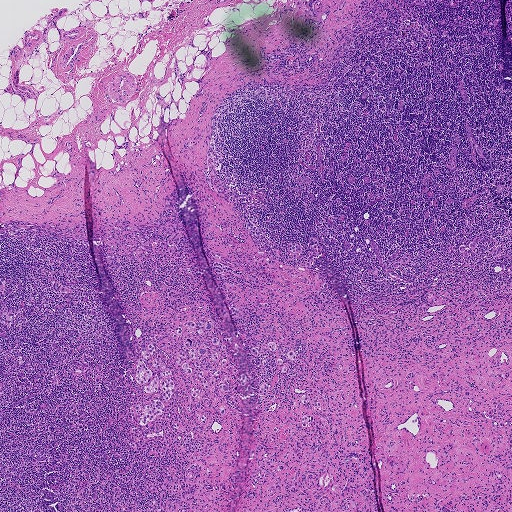
H&E-stained section of a sentinel lymph node (breast cancer), from a whole-slide image, viewed at about 2.5×: the field is about 1.9 mm across.
Outlines of the eight largest metastatic tumour regions, each a closed clockwise path in crop pixels (x, y), largest first: region 1: (150, 344), (154, 345), (156, 352), (153, 355), (150, 354), (149, 359), (159, 360), (171, 371), (174, 388), (168, 401), (165, 401), (163, 398), (163, 391), (156, 392), (165, 407), (165, 410), (163, 414), (156, 416), (154, 420), (141, 425), (136, 421), (131, 422), (129, 415), (137, 403), (143, 404), (144, 385), (139, 384), (134, 379), (135, 364), (136, 360), (142, 358), (140, 350); region 2: (218, 337), (226, 347), (224, 349), (217, 346), (218, 352), (228, 363), (224, 366), (218, 360), (213, 362), (211, 356), (215, 351), (207, 351), (209, 362), (204, 370), (218, 367), (220, 376), (226, 378), (224, 383), (228, 391), (211, 384), (209, 390), (206, 389), (202, 381), (204, 379), (198, 375), (191, 381), (174, 360), (178, 349), (186, 353), (189, 348), (183, 345), (185, 339), (191, 338), (196, 349), (203, 345), (212, 347), (212, 338); region 3: (215, 261), (218, 261), (230, 268), (237, 269), (246, 274), (250, 274), (253, 274), (256, 275), (259, 278), (260, 281), (259, 284), (255, 284), (252, 283), (249, 282), (245, 276), (241, 275), (238, 276), (231, 274), (228, 272), (222, 274), (218, 274), (213, 270), (212, 267), (213, 263); region 4: (191, 320), (197, 323), (201, 321), (210, 321), (212, 324), (212, 327), (209, 329), (203, 328), (205, 332), (203, 335), (200, 335), (187, 331), (183, 325), (185, 322); region 5: (312, 237), (315, 238), (320, 244), (321, 251), (321, 254), (319, 256), (315, 256), (312, 257), (314, 264), (311, 266), (308, 267), (305, 266), (306, 262), (309, 262), (306, 256), (307, 253), (309, 250), (316, 252), (315, 251), (310, 247), (308, 244), (309, 238); region 6: (476, 239), (478, 242), (478, 245), (471, 250), (469, 257), (466, 258), (462, 256), (459, 246), (463, 245), (467, 245), (472, 240); region 7: (262, 382), (268, 384), (270, 390), (269, 393), (275, 394), (275, 401), (273, 402), (270, 401), (268, 399), (269, 396), (267, 394), (267, 391), (266, 394), (263, 396), (260, 395), (258, 393), (259, 386); region 8: (291, 242), (301, 245), (302, 248), (301, 251), (298, 253), (291, 252), (289, 250), (287, 246), (288, 243).
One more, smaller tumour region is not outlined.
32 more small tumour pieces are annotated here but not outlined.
Under 5% of this field is tumour.